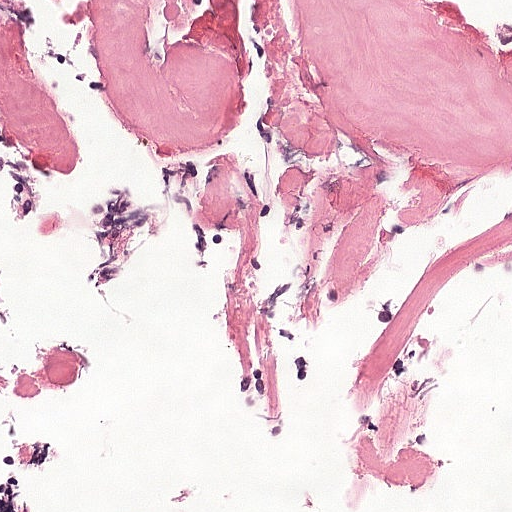
A 0.25-mm field of an H&E-stained sentinel lymph node from a breast-cancer patient (whole-slide image), shown at about 20×.
Question: Is there metastatic carcinoma in this field?
Answer: No, this field holds no outlined metastasis.